Question: 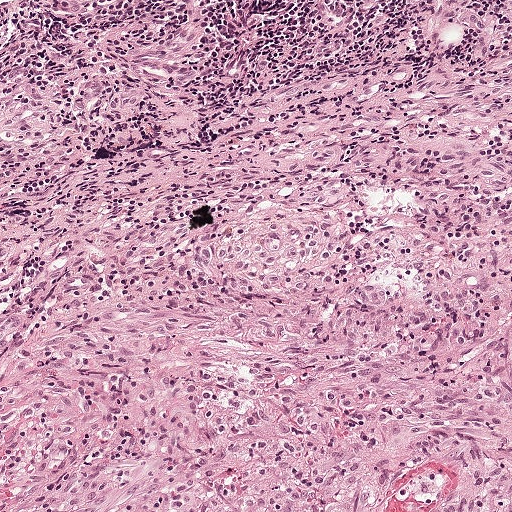
Which magnification is this H&E lymph node field most likely shown at?

Choices:
 (A) about 10×
 (B) about 5×
 (C) about 40×
 (D) about 2.5×
 (E) about 20×

Answer: (A) about 10×
Lymph node section stained with H&E, from a whole-slide image of a breast-cancer sentinel node. Magnification about 10×, about 0.5 mm across the frame.